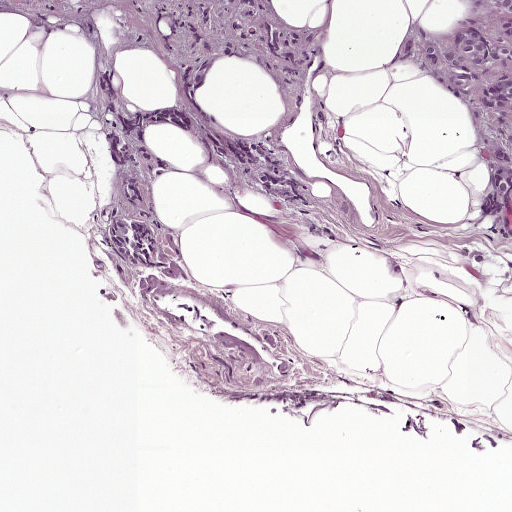
H&E-stained section of a sentinel lymph node (breast cancer), from a whole-slide image, viewed at about 10×: the field is about 0.5 mm across.
Five metastatic tumour regions, each outlined as a closed clockwise path in crop pixels (x, y), largest first: region 1: (161, 0), (272, 0), (272, 7), (299, 33), (303, 60), (278, 72), (237, 53), (218, 58), (195, 99), (200, 111), (180, 92), (184, 69), (197, 52); region 2: (482, 0), (511, 0), (511, 105), (498, 111), (465, 98), (430, 68), (420, 46), (424, 38), (472, 19); region 3: (98, 66), (111, 67), (120, 80), (117, 102), (136, 108), (178, 106), (200, 114), (200, 132), (181, 130), (160, 122), (145, 134), (142, 152), (133, 168), (118, 168), (107, 156), (96, 95); region 4: (123, 216), (148, 218), (160, 230), (160, 251), (152, 264), (130, 263), (116, 252), (109, 235), (113, 220); region 5: (504, 160), (511, 164), (511, 199), (500, 217), (487, 221), (480, 206), (492, 187), (488, 162).
About 10% of this field is tumour.